This is a crop of a whole-slide image: an H&E-stained breast-cancer sentinel lymph node section at roughly 5× magnification (the crop spans about 1 mm).
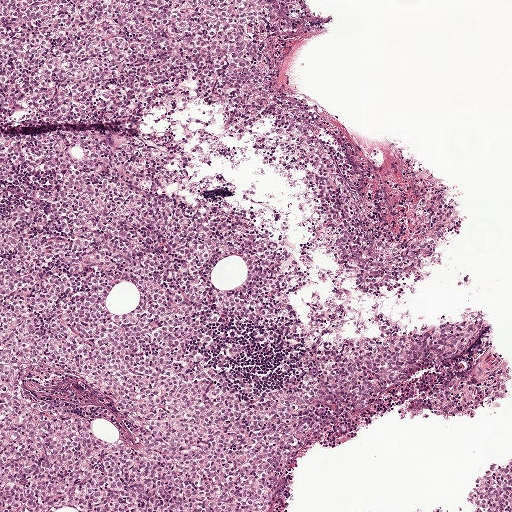
Question: Where is the metastatic tumour in this field?
Answer: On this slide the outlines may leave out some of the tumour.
Boundaries of two metastatic tumour regions, simplified and listed clockwise, largest first: region 1: (0, 0), (286, 0), (272, 82), (426, 264), (351, 285), (304, 148), (237, 111), (154, 109), (151, 138), (186, 151), (191, 205), (284, 246), (312, 350), (476, 324), (503, 402), (384, 415), (276, 511), (0, 511), (0, 136), (128, 141), (136, 116), (1, 122); region 2: (511, 462), (511, 511), (477, 511), (480, 510), (470, 500), (468, 495), (470, 489), (485, 474), (496, 467).
The annotated tumour makes up about 65% of the crop.